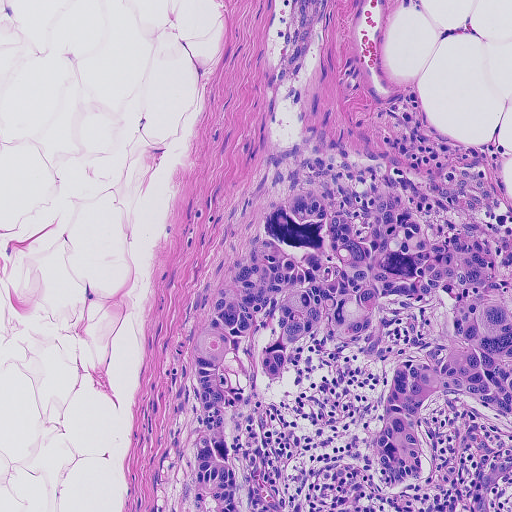
Lymph node section stained with H&E, from a whole-slide image of a breast-cancer sentinel node. Magnification about 10×, about 0.46 mm across the frame.
Question: Describe where the metastatic carcinoma lies in this crop.
Answer: One metastatic tumour region; its boundary, reduced to 12 corners and listed clockwise: (345, 147), (395, 158), (419, 180), (438, 230), (469, 222), (482, 232), (511, 298), (511, 511), (193, 511), (196, 334), (224, 264), (298, 161).
Tumour covers about 35% of the frame.